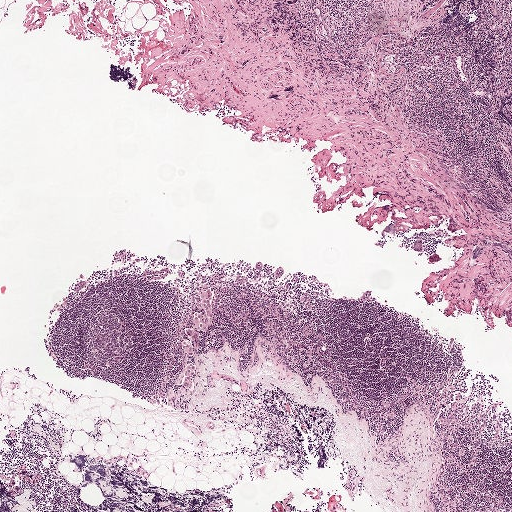
Lymph node section stained with H&E, from a whole-slide image of a breast-cancer sentinel node. Magnification about 2.5×, about 2.0 mm across the frame.
Question: Outline the metastatic carcinoma in this image, as closed paths of (x, y) pixel coordinates.
Answer: The outlined metastatic tumour's edge, as a closed clockwise path of 23 points: (210, 288), (212, 293), (210, 301), (212, 323), (208, 331), (200, 334), (201, 342), (199, 346), (187, 358), (187, 362), (194, 366), (194, 378), (189, 389), (185, 389), (181, 386), (184, 373), (181, 345), (186, 338), (186, 331), (192, 328), (195, 309), (198, 307), (198, 293).
Tumour covers under 5% of the frame.